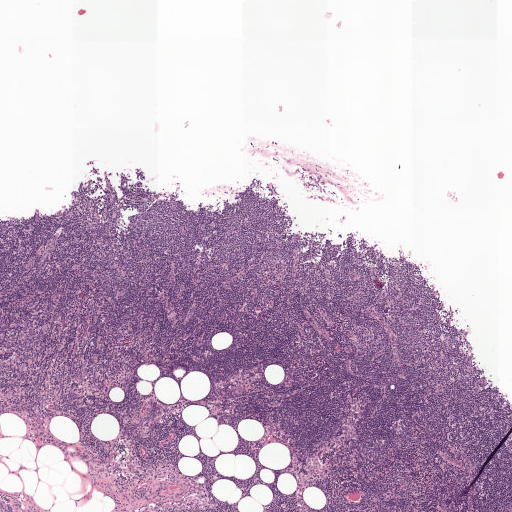
Lymph node section stained with H&E, from a whole-slide image of a breast-cancer sentinel node. Magnification about 2.5×, about 2.0 mm across the frame.